H&E-stained section of a sentinel lymph node (breast cancer), from a whole-slide image, viewed at about 10×: the field is about 0.46 mm across.
Image:
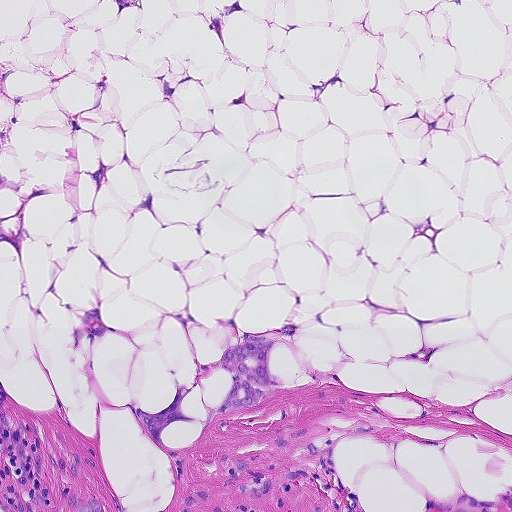
Question:
Where is the metastatic tumour in this field? Give each region's outline as (x, y) pixel points.
Answer:
Outlines of three tumour regions, largest first (closed clockwise paths, crop pixels): region 1: (244, 333), (283, 342), (277, 344), (267, 358), (268, 367), (272, 374), (285, 385), (264, 398), (252, 410), (243, 408), (210, 419), (227, 396), (234, 380), (228, 374), (220, 370), (212, 374), (186, 396), (182, 403), (182, 411), (188, 418), (204, 423), (200, 425), (182, 421), (166, 426), (162, 442), (167, 449), (150, 441), (126, 405), (151, 414), (168, 408), (173, 401), (176, 384), (190, 389), (195, 382), (195, 365), (218, 360), (226, 347), (243, 344); region 2: (460, 491), (476, 499), (485, 502), (494, 502), (502, 500), (506, 492), (511, 495), (511, 511), (439, 511), (434, 510), (435, 506), (432, 498), (444, 498), (452, 496); region 3: (90, 494), (98, 502), (102, 511), (68, 511), (69, 500), (79, 495).
The annotated tumour makes up about 5% of the crop.